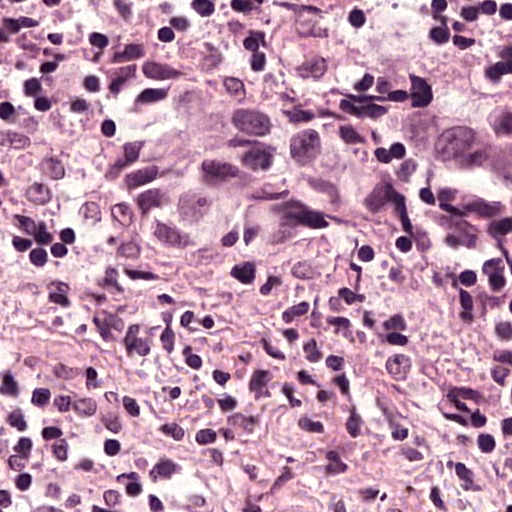
This is a crop of a whole-slide image: an H&E-stained breast-cancer sentinel lymph node section at roughly 40× magnification (the crop spans about 0.12 mm).
Question: Where is the metastatic tumour in this field? Give each region's outline as (x, y) pixel points.
Answer: One metastatic tumour region; its boundary, reduced to 14 corners and listed clockwise: (200, 54), (254, 54), (341, 95), (511, 98), (511, 260), (429, 217), (288, 223), (250, 242), (169, 245), (144, 236), (122, 204), (116, 157), (141, 126), (182, 104).
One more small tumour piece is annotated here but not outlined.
About 20% of this field is tumour.